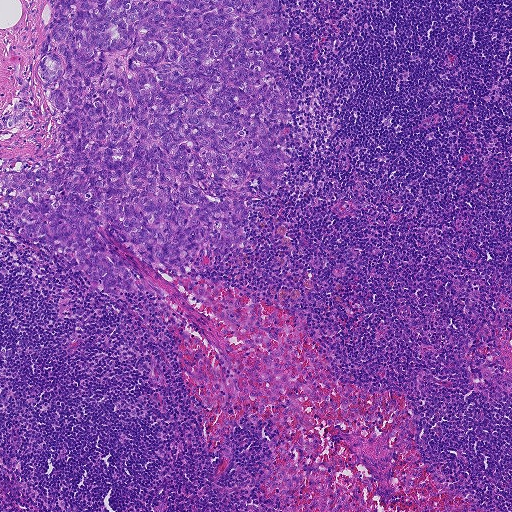
Lymph node section stained with H&E, from a whole-slide image of a breast-cancer sentinel node. Magnification about 5×, about 0.93 mm across the frame.
Metastatic tumour outline, simplified to 24 points and listed clockwise in crop pixels (x, y): (272, 0), (286, 15), (272, 50), (297, 107), (268, 130), (297, 160), (278, 192), (257, 178), (234, 198), (252, 207), (247, 245), (173, 272), (96, 230), (159, 296), (100, 292), (72, 271), (78, 258), (22, 237), (0, 200), (7, 162), (58, 144), (55, 88), (37, 72), (49, 2).
About 25% of this field is tumour.